Question: 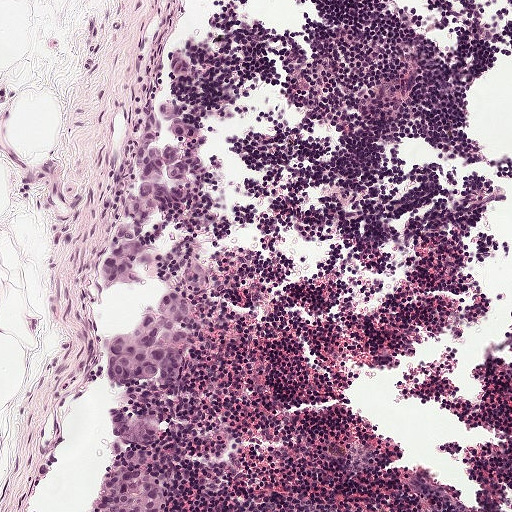
Lymph node section stained with H&E, from a whole-slide image of a breast-cancer sentinel node. Magnification about 10×, about 0.5 mm across the frame.
What fraction of the image area is metastatic tumour?

Choices:
 (A) about 10% to 20%
 (B) about 25% to 45%
 (C) about 5% or less
 (D) about 50% or more
 (E) none: no tumour is outlined

Answer: (A) about 10% to 20%
Outlines of four tumour regions, largest first (closed clockwise paths, crop pixels): region 1: (146, 100), (160, 124), (162, 140), (183, 159), (183, 177), (176, 180), (182, 196), (170, 208), (155, 209), (150, 213), (139, 237), (138, 254), (134, 261), (142, 273), (138, 283), (126, 287), (110, 287), (96, 280), (96, 262), (117, 204), (136, 179), (134, 154); region 2: (175, 292), (188, 300), (189, 334), (186, 347), (186, 378), (174, 383), (166, 392), (160, 392), (153, 380), (128, 390), (116, 390), (100, 384), (102, 360), (110, 340), (132, 327), (154, 298); region 3: (112, 406), (140, 412), (155, 424), (160, 439), (149, 453), (148, 462), (150, 470), (164, 481), (165, 502), (162, 511), (82, 511), (98, 481), (114, 463), (104, 436), (108, 410); region 4: (163, 99), (183, 109), (184, 120), (194, 126), (195, 143), (176, 142), (164, 134), (158, 108), (159, 102).
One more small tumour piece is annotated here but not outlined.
About 10% of the field is tumour.